Question: 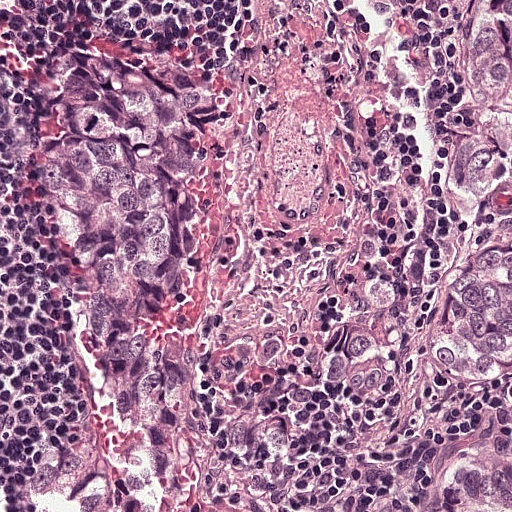
A 0.25-mm field of an H&E-stained sentinel lymph node from a breast-cancer patient (whole-slide image), shown at about 20×.
About how much of this crop is taken up by metastatic carcinoma?

Choices:
 (A) about 25% to 45%
 (B) none: no tumour is outlined
 (C) about 10% to 20%
 (D) about 5% or less
 (E) about 50% or more

Answer: (A) about 25% to 45%
About 45% of the field is tumour.
Boundaries of two metastatic tumour regions, simplified and listed clockwise, largest first: region 1: (93, 56), (220, 98), (189, 266), (154, 334), (176, 348), (262, 338), (294, 356), (301, 407), (276, 511), (39, 511), (46, 493), (96, 464), (116, 424), (28, 170), (58, 60); region 2: (511, 0), (511, 511), (447, 511), (463, 478), (422, 320), (456, 244), (456, 164), (444, 108), (390, 3).